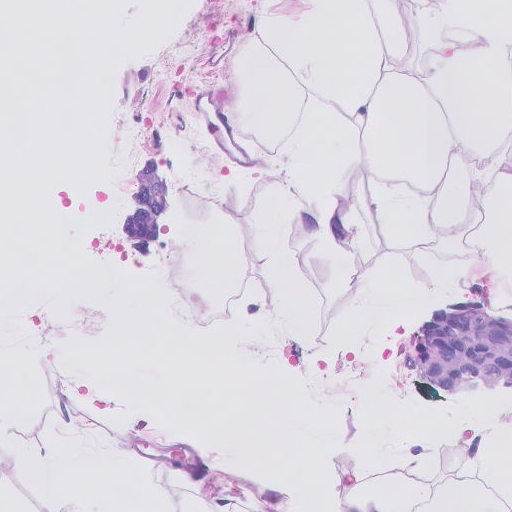
A 0.26-mm field of an H&E-stained sentinel lymph node from a breast-cancer patient (whole-slide image), shown at about 20×.
Boundaries of two metastatic tumour regions, simplified and listed clockwise, largest first: region 1: (484, 280), (511, 300), (511, 390), (432, 403), (384, 360), (432, 287); region 2: (139, 122), (192, 140), (168, 269), (102, 256).
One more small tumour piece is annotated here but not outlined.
About 10% of this field is tumour.